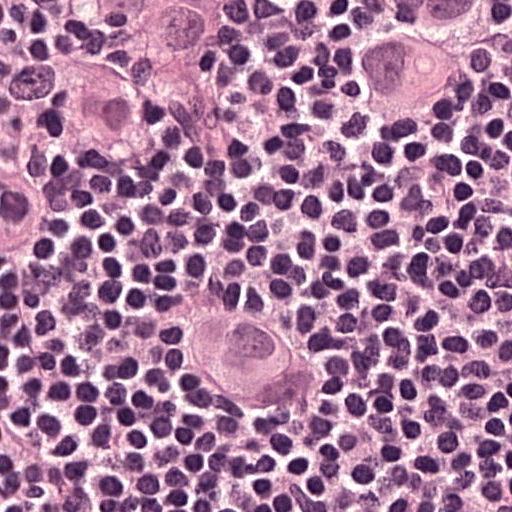
Lymph node section stained with H&E, from a whole-slide image of a breast-cancer sentinel node. Magnification about 40×, about 0.12 mm across the frame.
Outlines of four tumour regions, largest first (closed clockwise paths, crop pixels): region 1: (0, 0), (248, 0), (179, 58), (173, 111), (186, 129), (181, 139), (118, 168), (49, 184), (0, 214); region 2: (281, 0), (489, 0), (494, 38), (482, 56), (474, 88), (445, 127), (424, 137), (379, 137), (288, 56); region 3: (200, 312), (253, 317), (313, 343), (331, 372), (331, 388), (324, 401), (316, 405), (234, 405), (195, 396), (184, 388), (171, 372), (176, 335); region 4: (0, 476), (12, 484), (12, 488), (16, 490), (26, 503), (28, 511), (0, 511).
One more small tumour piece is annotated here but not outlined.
Tumour covers about 25% of the frame.